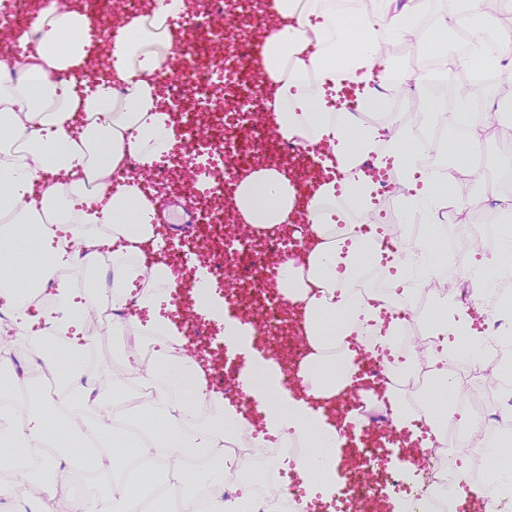
A 0.46-mm field of an H&E-stained sentinel lymph node from a breast-cancer patient (whole-slide image), shown at about 10×.